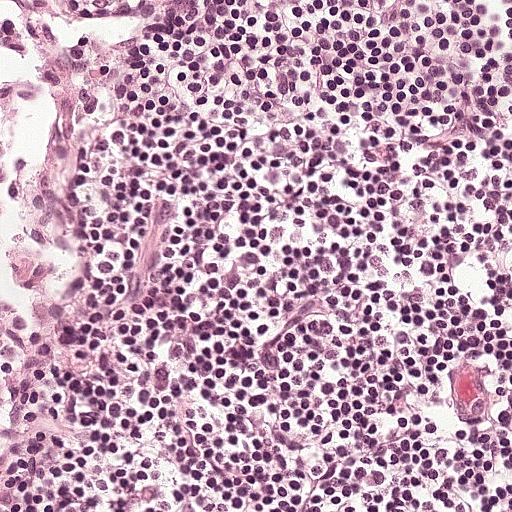
A 0.25-mm field of an H&E-stained sentinel lymph node from a breast-cancer patient (whole-slide image), shown at about 20×.